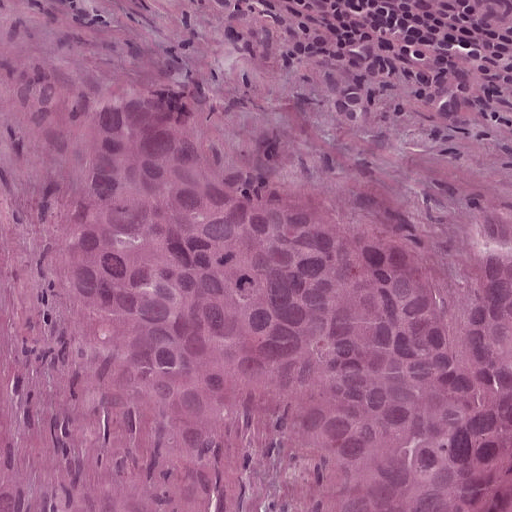
H&E-stained section of a sentinel lymph node (breast cancer), from a whole-slide image, viewed at about 20×: the field is about 0.25 mm across.
Tumour region outline (a closed clockwise path, crop pixels): (0, 0), (168, 90), (278, 114), (511, 205), (511, 511), (0, 511).
Tumour covers about 80% of the frame.